Image:
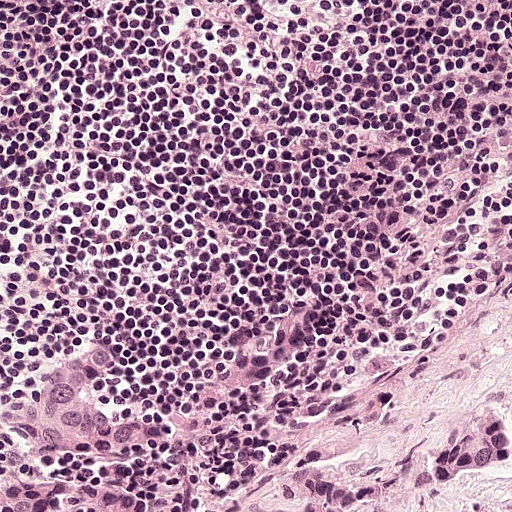
This is a crop of a whole-slide image: an H&E-stained breast-cancer sentinel lymph node section at roughly 20× magnification (the crop spans about 0.25 mm).
Question:
Trace the edge of each tumour region in this crop, as (x, y) pixel points.
Answer:
Two metastatic tumour regions, each outlined as a closed clockwise path in crop pixels (x, y), largest first: region 1: (0, 296), (18, 314), (5, 338), (6, 410), (14, 435), (22, 394), (44, 362), (127, 340), (141, 354), (141, 366), (106, 398), (220, 420), (206, 477), (210, 511), (0, 511); region 2: (498, 412), (511, 418), (511, 456), (500, 464), (472, 469), (452, 485), (438, 491), (418, 488), (414, 481), (418, 458), (430, 450), (440, 436), (453, 426).
Tumour covers about 10% of the frame.